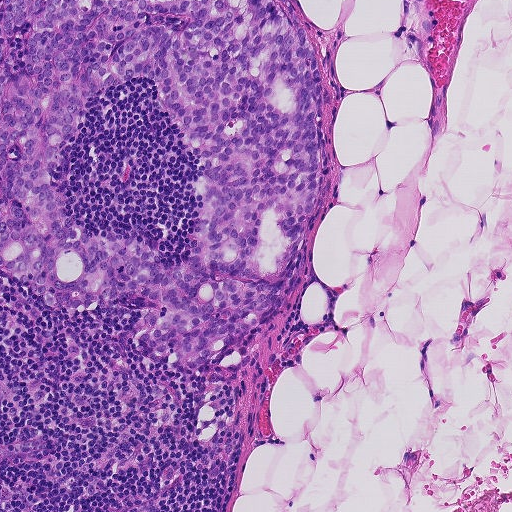
A 0.46-mm field of an H&E-stained sentinel lymph node from a breast-cancer patient (whole-slide image), shown at about 10×.
Question: Is there metastatic carcinoma in this field?
Answer: Yes.
Two metastatic tumour regions, each outlined as a closed clockwise path in crop pixels (x, y), largest first: region 1: (0, 0), (296, 0), (320, 77), (324, 190), (295, 284), (245, 368), (152, 364), (132, 334), (153, 308), (78, 316), (0, 273); region 2: (403, 0), (426, 0), (431, 9), (433, 28), (433, 48), (426, 65), (420, 62), (402, 62), (401, 51), (394, 33), (400, 30).
Region 1 encloses a non-tumour hole of about 20% of its area.
The annotated tumour makes up about 35% of the crop.